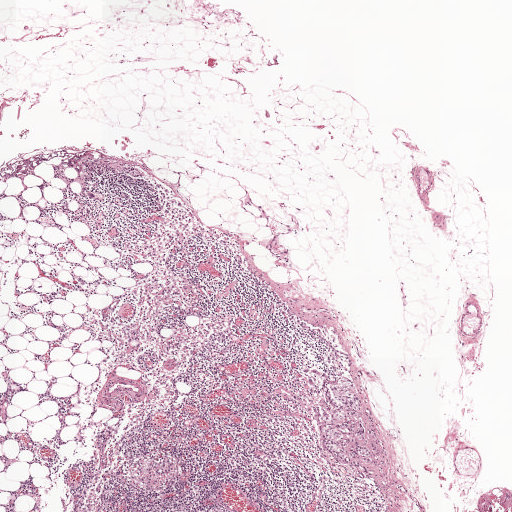
Lymph node section stained with H&E, from a whole-slide image of a breast-cancer sentinel node. Magnification about 2.5×, about 2.0 mm across the frame.
Boundaries of two metastatic tumour regions, simplified and listed clockwise, largest first: region 1: (341, 376), (351, 379), (361, 398), (363, 427), (371, 427), (375, 433), (373, 440), (357, 439), (359, 445), (369, 447), (374, 461), (359, 465), (356, 468), (351, 465), (352, 460), (345, 463), (324, 459), (320, 453), (321, 438), (322, 417), (328, 403), (324, 389); region 2: (315, 369), (327, 377), (324, 378), (316, 374), (313, 377), (313, 386), (308, 381), (310, 370).
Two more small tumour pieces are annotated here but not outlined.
Tumour covers under 5% of the frame.